H&E-stained section of a sentinel lymph node (breast cancer), from a whole-slide image, viewed at about 20×: the field is about 0.25 mm across.
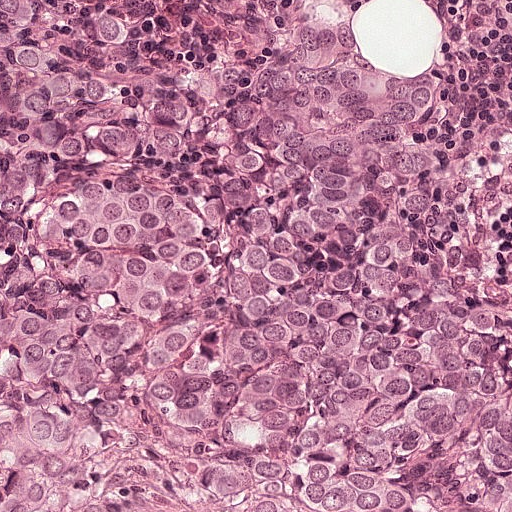
Question: Is any metastatic breast cancer visible in this crop?
Answer: Yes.
One metastatic tumour region; its boundary, reduced to 23 corners and listed clockwise: (0, 0), (144, 0), (113, 48), (138, 82), (180, 110), (168, 200), (218, 195), (242, 82), (298, 22), (355, 36), (365, 58), (424, 94), (434, 114), (432, 158), (492, 292), (490, 344), (510, 379), (511, 511), (215, 511), (164, 488), (138, 457), (86, 511), (0, 511).
Tumour covers about 80% of the frame.